Question: 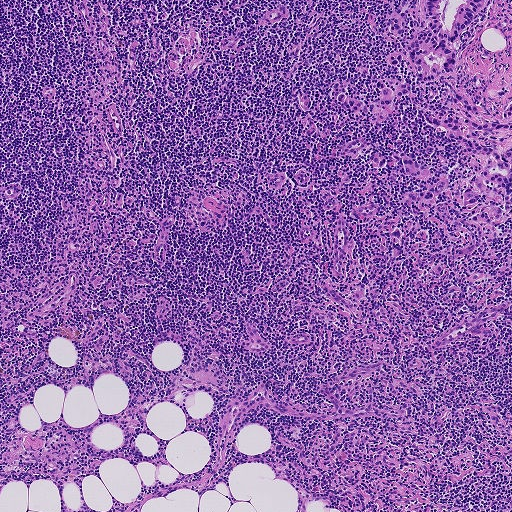
Lymph node section stained with H&E, from a whole-slide image of a breast-cancer sentinel node. Magnification about 5×, about 0.93 mm across the frame.
About how much of this crop is taken up by metastatic carcinoma?

Choices:
 (A) about 5% or less
 (B) about 50% or more
 (C) none: no tumour is outlined
 (D) about 10% to 20%
 (E) about 25% to 45%

Answer: (A) about 5% or less
About 5% of the field is tumour.
Outlines of two tumour regions, largest first (closed clockwise paths, crop pixels): region 1: (412, 0), (490, 0), (451, 46), (460, 59), (455, 75), (484, 108), (500, 115), (510, 101), (511, 204), (500, 220), (482, 222), (464, 220), (488, 197), (466, 208), (451, 191), (428, 203), (400, 198), (423, 188), (400, 167), (398, 153), (447, 171), (450, 183), (469, 173), (457, 161), (459, 145), (399, 99), (384, 120), (351, 120), (334, 91), (368, 104), (376, 78), (409, 75), (404, 60), (390, 68), (384, 62), (402, 38), (386, 34), (386, 11); region 2: (511, 80), (511, 94), (508, 96), (500, 99), (492, 99), (486, 93), (502, 88).